H&E-stained section of a sentinel lymph node (breast cancer), from a whole-slide image, viewed at about 10×: the field is about 0.5 mm across.
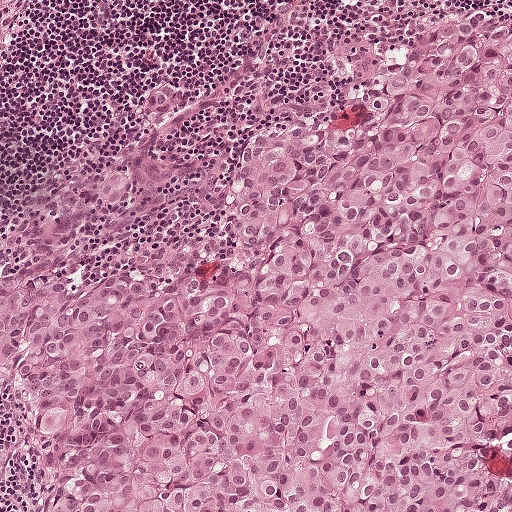
Question: Is any metastatic breast cancer visible in this crop?
Answer: Yes.
Outlines of two tumour regions, largest first (closed clockwise paths, crop pixels): region 1: (511, 1), (500, 511), (32, 511), (47, 455), (0, 387), (0, 222), (56, 147), (134, 132), (145, 77), (170, 78), (184, 107), (143, 131), (172, 156), (212, 152), (220, 179), (70, 271), (225, 214), (226, 159), (255, 122), (334, 96), (340, 24), (371, 24), (404, 56), (452, 13); region 2: (0, 0), (36, 0), (37, 8), (34, 17), (26, 30), (16, 40), (0, 72).
Tumour covers about 80% of the frame.